Question: 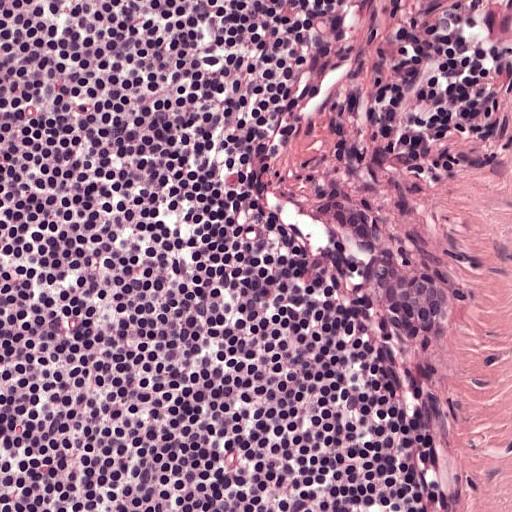
Which magnification is this H&E lymph node field most likely shown at?

Choices:
 (A) about 2.5×
 (B) about 40×
 (C) about 10×
 (D) about 5×
 (E) about 20×

Answer: (E) about 20×
This is a crop of a whole-slide image: an H&E-stained breast-cancer sentinel lymph node section at roughly 20× magnification (the crop spans about 0.25 mm).
The outlined metastatic tumour's edge, as a closed clockwise path of 11 points: (315, 184), (336, 186), (412, 250), (444, 286), (453, 310), (453, 334), (430, 342), (406, 336), (385, 324), (346, 234), (310, 200).
About 5% of the image area is annotated as tumour.
Question: 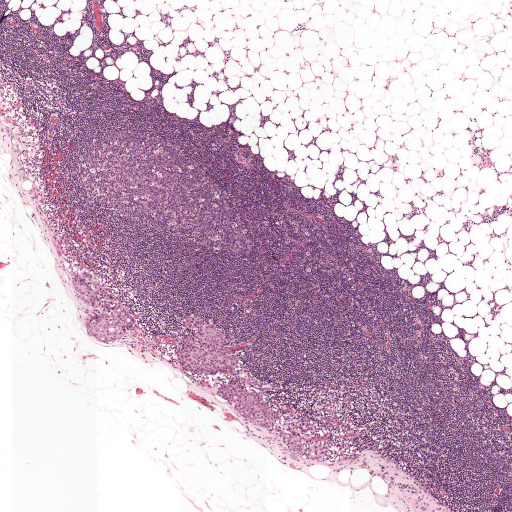
Which magnification is this H&E lymph node field most likely shown at?

Choices:
 (A) about 10×
 (B) about 2.5×
 (C) about 40×
 (D) about 5×
 (E) about 20×

Answer: (B) about 2.5×
H&E-stained section of a sentinel lymph node (breast cancer), from a whole-slide image, viewed at about 2.5×: the field is about 2.0 mm across.
Four metastatic tumour regions, each outlined as a closed clockwise path in crop pixels (x, y), largest first: region 1: (192, 311), (205, 314), (224, 333), (237, 355), (238, 361), (235, 373), (223, 378), (191, 374), (181, 366), (177, 348), (182, 344), (193, 342), (195, 329), (183, 328), (179, 322), (181, 316), (186, 312); region 2: (80, 271), (87, 271), (108, 286), (118, 303), (129, 309), (134, 320), (132, 326), (126, 329), (121, 340), (109, 343), (91, 338), (86, 334), (83, 328), (86, 322), (103, 315), (110, 314), (96, 297), (98, 307), (88, 307), (77, 300), (72, 281), (74, 276); region 3: (235, 380), (248, 385), (265, 396), (280, 410), (282, 416), (280, 422), (270, 429), (263, 429), (240, 417), (217, 394), (217, 388), (221, 384); region 4: (292, 439), (304, 440), (306, 446), (306, 453), (301, 458), (295, 458), (289, 456), (287, 450), (288, 443).
The annotated tumour makes up about 5% of the crop.
Question: 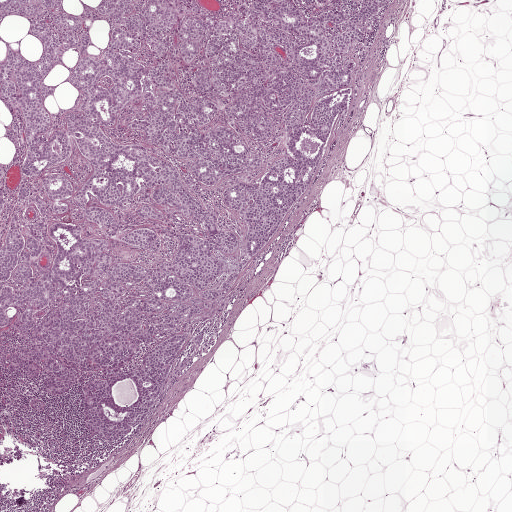
Which magnification is this H&E lymph node field most likely shown at?

Choices:
 (A) about 10×
 (B) about 2.5×
 (C) about 20×
 (D) about 5×
 (E) about 40×

Answer: (B) about 2.5×
Lymph node section stained with H&E, from a whole-slide image of a breast-cancer sentinel node. Magnification about 2.5×, about 2.0 mm across the frame.
Metastatic tumour outline, simplified to 38 points and listed clockwise in crop pixels (x, y): (0, 0), (195, 0), (205, 21), (385, 0), (344, 60), (348, 108), (300, 138), (326, 144), (318, 169), (246, 267), (244, 220), (221, 195), (268, 166), (193, 188), (240, 238), (209, 286), (239, 274), (222, 310), (125, 365), (203, 330), (121, 441), (86, 429), (83, 390), (119, 377), (117, 377), (78, 381), (47, 396), (0, 366), (14, 303), (4, 326), (18, 204), (0, 217), (0, 164), (12, 197), (32, 180), (0, 58), (11, 38), (43, 51).
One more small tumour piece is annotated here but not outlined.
The annotated tumour makes up about 40% of the crop.
Question: 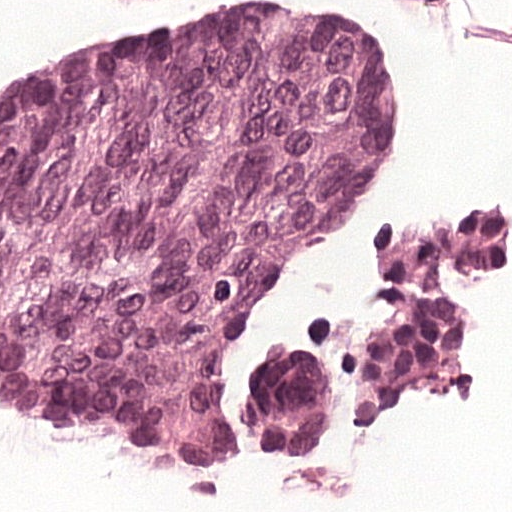
Which magnification is this H&E lymph node field most likely shown at?

Choices:
 (A) about 40×
 (B) about 2.5×
 (C) about 5×
 (D) about 10×
 (E) about 20×

Answer: (A) about 40×
This is a crop of a whole-slide image: an H&E-stained breast-cancer sentinel lymph node section at roughly 40× magnification (the crop spans about 0.12 mm).
This field holds annotated metastatic tumour.
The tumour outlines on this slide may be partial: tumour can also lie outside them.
Metastatic tumour outline, simplified to 18 points and listed clockwise in crop pixels (x, y): (292, 0), (354, 17), (397, 61), (397, 187), (387, 206), (357, 228), (298, 232), (283, 254), (280, 298), (306, 313), (339, 361), (346, 421), (309, 417), (283, 460), (169, 458), (0, 406), (0, 64), (102, 2).
The annotated tumour makes up about 60% of the crop.